A 0.25-mm field of an H&E-stained sentinel lymph node from a breast-cancer patient (whole-slide image), shown at about 20×.
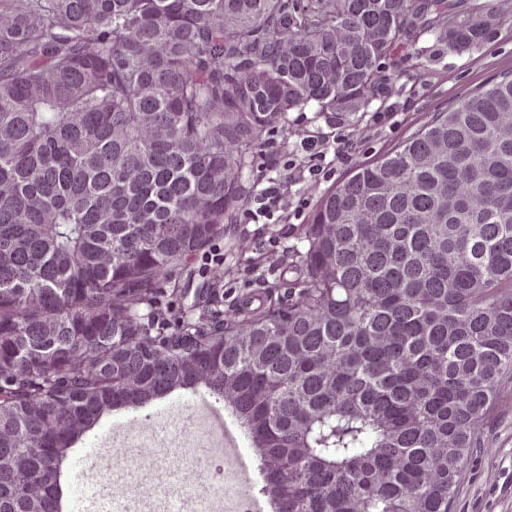
Two metastatic tumour regions, each outlined as a closed clockwise path in crop pixels (x, y), largest first: region 1: (0, 0), (493, 0), (358, 80), (298, 138), (270, 212), (166, 282), (171, 322), (286, 288), (309, 212), (336, 180), (511, 68), (511, 366), (453, 511), (273, 511), (247, 426), (180, 382), (102, 374), (6, 385); region 2: (121, 380), (154, 401), (118, 416), (86, 441), (69, 476), (72, 511), (0, 511), (0, 393).
The annotated tumour makes up about 80% of the crop.